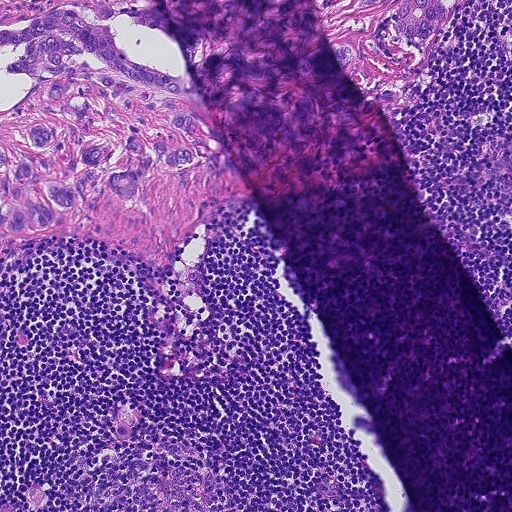
A 0.46-mm field of an H&E-stained sentinel lymph node from a breast-cancer patient (whole-slide image), shown at about 10×.
Metastatic tumour is annotated in this field.
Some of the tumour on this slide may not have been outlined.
Outlines of three tumour regions, largest first (closed clockwise paths, crop pixels): region 1: (0, 0), (460, 0), (428, 72), (396, 109), (391, 174), (321, 196), (236, 200), (204, 221), (169, 269), (96, 238), (4, 249); region 2: (30, 484), (41, 486), (50, 494), (46, 505), (34, 511), (0, 511), (0, 503), (11, 500), (22, 505), (28, 496); region 3: (130, 406), (138, 417), (137, 431), (126, 440), (114, 433), (117, 412).
The annotated tumour makes up about 35% of the crop.